Question: 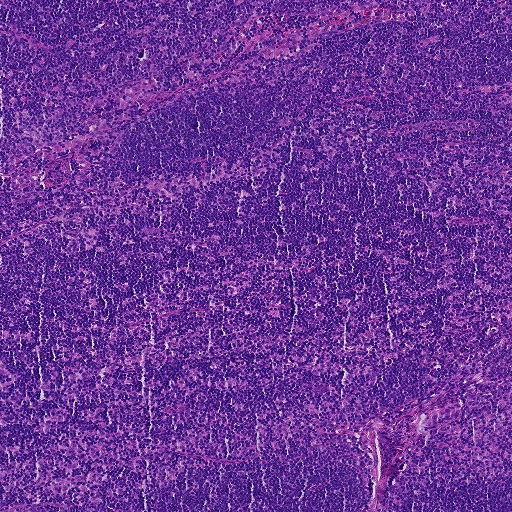
Which magnification is this H&E lymph node field most likely shown at?

Choices:
 (A) about 40×
 (B) about 20×
 (C) about 10×
 (D) about 2.5×
 (E) about 5×

Answer: (E) about 5×
This is a crop of a whole-slide image: an H&E-stained breast-cancer sentinel lymph node section at roughly 5× magnification (the crop spans about 0.93 mm).